Question: 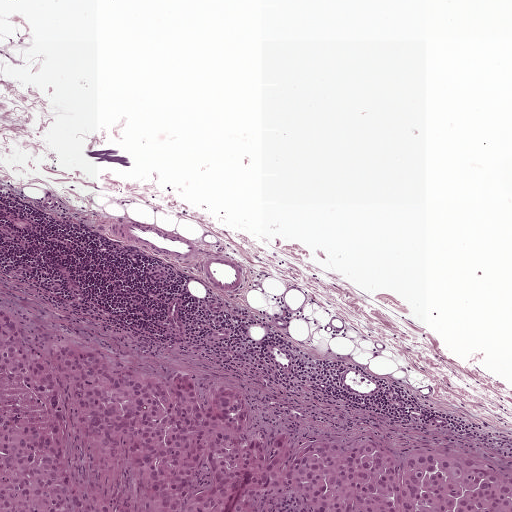
About what magnification does this crop show?

Choices:
 (A) about 10×
 (B) about 5×
 (C) about 20×
 (D) about 40×
 (E) about 2.5×

Answer: (B) about 5×
Lymph node section stained with H&E, from a whole-slide image of a breast-cancer sentinel node. Magnification about 5×, about 1 mm across the frame.
One metastatic tumour region; its boundary, reduced to 8 corners and listed clockwise: (0, 304), (138, 361), (229, 381), (266, 424), (368, 430), (511, 470), (511, 511), (0, 511).
The annotated tumour makes up about 25% of the crop.